Image:
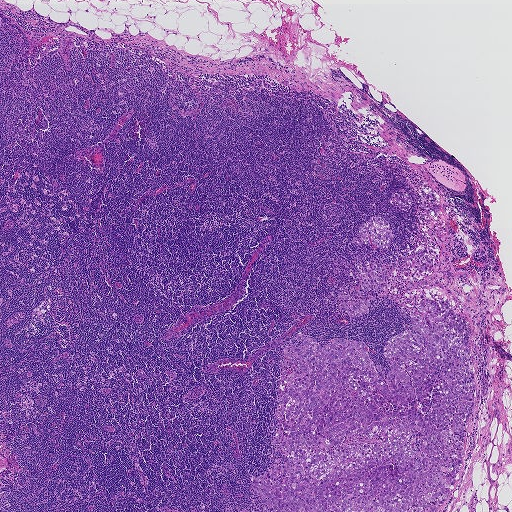
H&E-stained section of a sentinel lymph node (breast cancer), from a whole-slide image, viewed at about 2.5×: the field is about 1.9 mm across.
Question:
Is there metastatic carcinoma in this field?
Answer:
Yes.
Boundaries of two metastatic tumour regions, simplified and listed clockwise, largest first: region 1: (421, 182), (440, 195), (448, 230), (438, 264), (414, 287), (448, 294), (473, 333), (474, 404), (462, 467), (440, 511), (269, 511), (250, 485), (276, 461), (278, 362), (295, 336), (321, 346), (363, 342), (387, 383), (383, 349), (389, 338), (413, 330), (409, 311), (374, 292), (368, 312), (350, 317), (336, 308), (337, 294), (355, 295), (357, 264), (367, 272), (365, 260), (395, 267), (420, 243), (441, 248), (417, 235), (414, 205), (405, 210), (389, 202), (400, 188), (418, 205); region 2: (373, 216), (381, 217), (387, 221), (391, 235), (387, 249), (382, 250), (371, 243), (366, 244), (356, 238), (359, 235), (359, 225), (364, 222), (368, 222).
About 15% of this field is tumour.